This is a crop of a whole-slide image: an H&E-stained breast-cancer sentinel lymph node section at roughly 20× magnification (the crop spans about 0.23 mm).
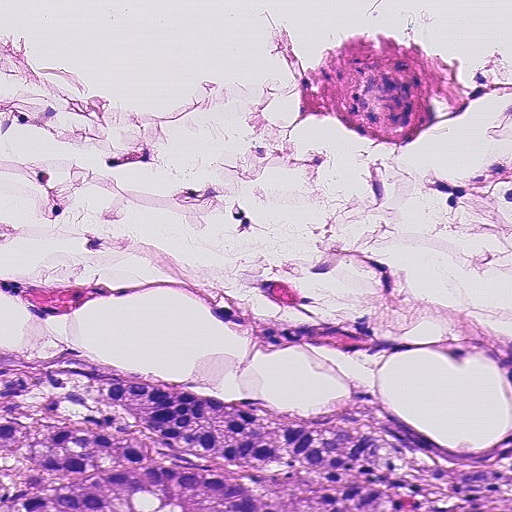
Metastatic tumour is annotated in this field.
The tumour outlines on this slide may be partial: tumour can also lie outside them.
Tumour region outline (a closed clockwise path, crop pixels): (152, 372), (196, 382), (395, 447), (468, 492), (511, 503), (511, 511), (0, 511), (0, 374).
About 20% of the image area is annotated as tumour.